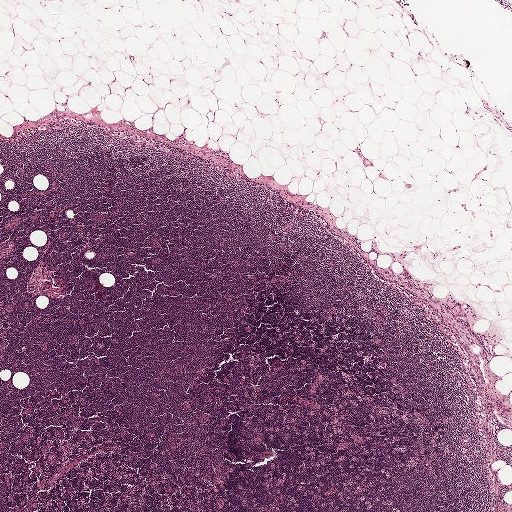
H&E-stained section of a sentinel lymph node (breast cancer), from a whole-slide image, viewed at about 2.5×: the field is about 2.0 mm across.